Question: 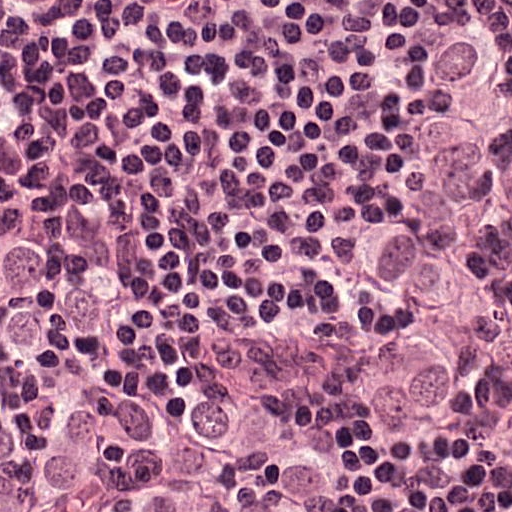
Which magnification is this H&E lymph node field most likely shown at?

Choices:
 (A) about 10×
 (B) about 40×
 (C) about 2.5×
 (D) about 20×
 (E) about 5×

Answer: (B) about 40×
H&E-stained section of a sentinel lymph node (breast cancer), from a whole-slide image, viewed at about 40×: the field is about 0.12 mm across.
Outlines of three tumour regions, largest first (closed clockwise paths, crop pixels): region 1: (6, 214), (63, 223), (141, 279), (260, 385), (351, 511), (0, 511); region 2: (398, 0), (509, 61), (500, 133), (511, 149), (511, 374), (484, 421), (425, 438), (359, 427), (334, 402), (334, 314), (390, 146), (378, 36), (344, 2); region 3: (0, 0), (50, 0), (47, 1), (38, 32), (38, 42), (34, 48), (34, 67), (28, 67), (22, 95), (13, 120), (10, 120), (6, 132), (3, 132), (0, 147).
The annotated tumour makes up about 50% of the crop.